Image:
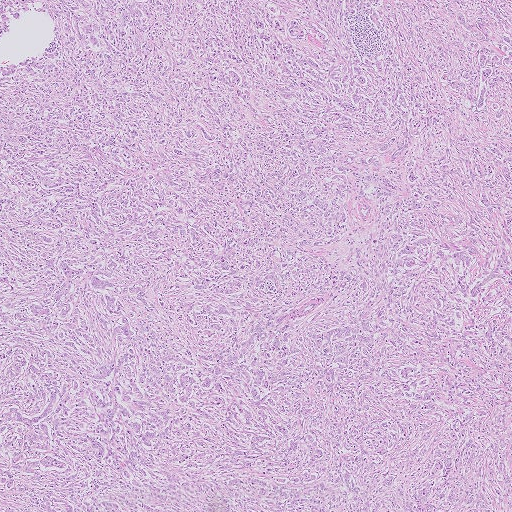
Lymph node section stained with H&E, from a whole-slide image of a breast-cancer sentinel node. Magnification about 2.5×, about 2.0 mm across the frame.
Question:
Show where the tumour is in this image.
Answer:
Metastatic tumour covers the whole field.
The annotated tumour makes up over 95% of the crop.